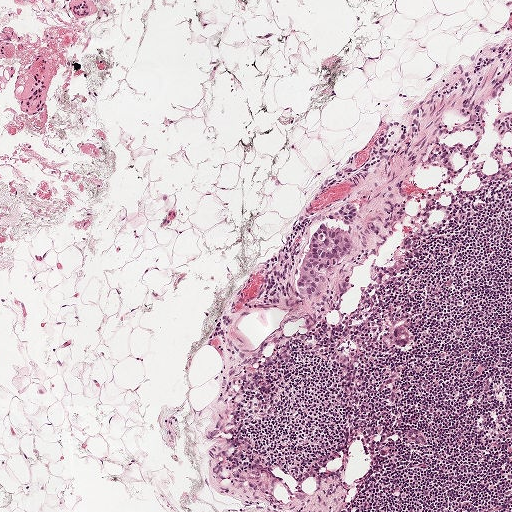
A 1-mm field of an H&E-stained sentinel lymph node from a breast-cancer patient (whole-slide image), shown at about 5×.
Tumour region outline (a closed clockwise path, crop pixels): (355, 200), (359, 202), (356, 224), (358, 243), (353, 255), (333, 272), (323, 292), (315, 293), (313, 297), (299, 296), (297, 288), (301, 263), (317, 221), (343, 204).
The annotated tumour makes up under 5% of the crop.